Question: 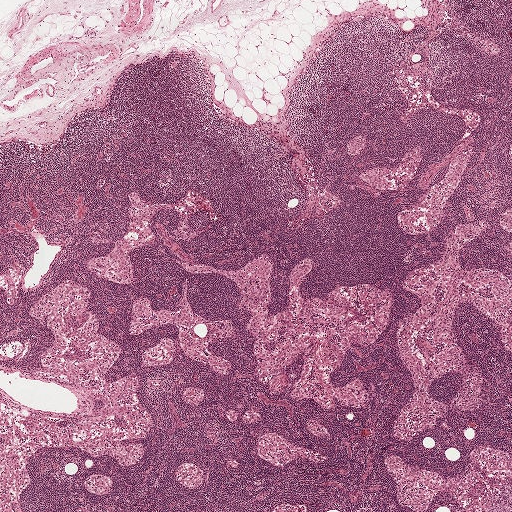
Lymph node section stained with H&E, from a whole-slide image of a breast-cancer sentinel node. Magnification about 2.5×, about 2.0 mm across the frame.
Roughly what share of this field is metastatic tumour?

Choices:
 (A) about 5% or less
 (B) about 50% or more
 (C) about 25% to 45%
 (D) none: no tumour is outlined
 (E) about 10% to 20%

Answer: (A) about 5% or less
Under 5% of the field is tumour.
The outlined metastatic tumour's edge, as a closed clockwise path of 14 points: (511, 480), (511, 511), (458, 511), (459, 510), (461, 508), (470, 510), (479, 509), (499, 500), (500, 494), (499, 491), (500, 488), (502, 485), (501, 485), (508, 481).